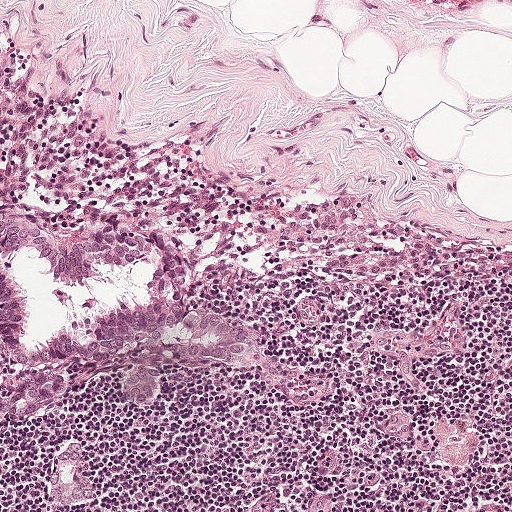
H&E-stained section of a sentinel lymph node (breast cancer), from a whole-slide image, viewed at about 10×: the field is about 0.5 mm across.
Outlines of two tumour regions, largest first (closed clockwise paths, crop pixels): region 1: (26, 216), (73, 246), (108, 223), (167, 226), (194, 254), (196, 304), (253, 324), (262, 339), (262, 361), (239, 372), (179, 366), (163, 406), (141, 415), (118, 395), (127, 364), (116, 364), (82, 382), (42, 424), (0, 428), (0, 220); region 2: (77, 440), (82, 444), (86, 454), (89, 478), (96, 493), (95, 498), (90, 502), (83, 504), (65, 505), (46, 498), (48, 475), (54, 455), (62, 444).
About 15% of this field is tumour.